Question: 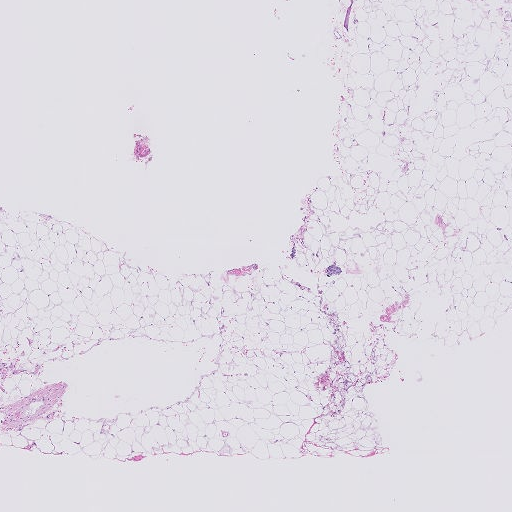
H&E-stained section of a sentinel lymph node (breast cancer), from a whole-slide image, viewed at about 2.5×: the field is about 2.0 mm across.
Roughly what share of this field is metastatic tumour?

Choices:
 (A) none: no tumour is outlined
 (B) about 50% or more
 (C) about 25% to 45%
 (D) about 5% or less
 (E) about 10% to 20%

Answer: (D) about 5% or less
Outlines of two tumour regions, largest first (closed clockwise paths, crop pixels): region 1: (335, 261), (341, 266), (345, 274), (328, 276), (322, 272), (328, 262); region 2: (292, 242), (298, 244), (295, 260), (287, 258).
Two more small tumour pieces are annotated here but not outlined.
Under 5% of the field is tumour.